Image:
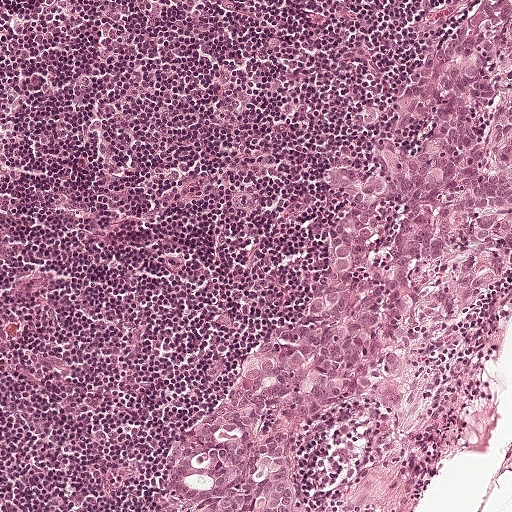
Lymph node section stained with H&E, from a whole-slide image of a breast-cancer sentinel node. Magnification about 10×, about 0.5 mm across the frame.
Question:
Does this lymph node field contain metastatic tumour?
Answer:
Yes.
One metastatic tumour region; its boundary, reduced to 19 corners and listed clockwise: (511, 0), (511, 287), (440, 336), (436, 390), (412, 422), (380, 434), (364, 401), (324, 414), (301, 452), (317, 511), (149, 511), (213, 412), (303, 319), (327, 256), (334, 170), (382, 152), (418, 81), (451, 54), (476, 8).
About 30% of this field is tumour.